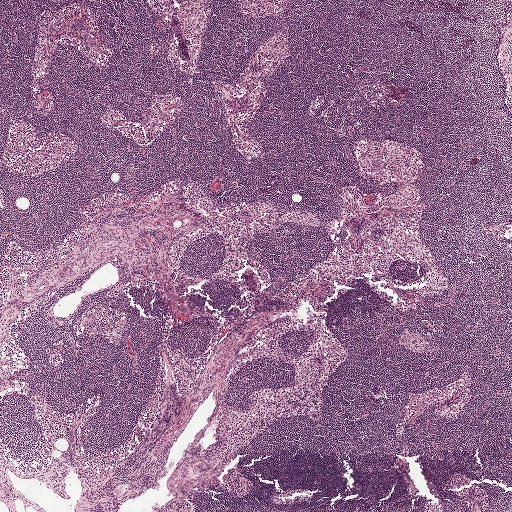
A 2.0-mm field of an H&E-stained sentinel lymph node from a breast-cancer patient (whole-slide image), shown at about 2.5×.